Question: 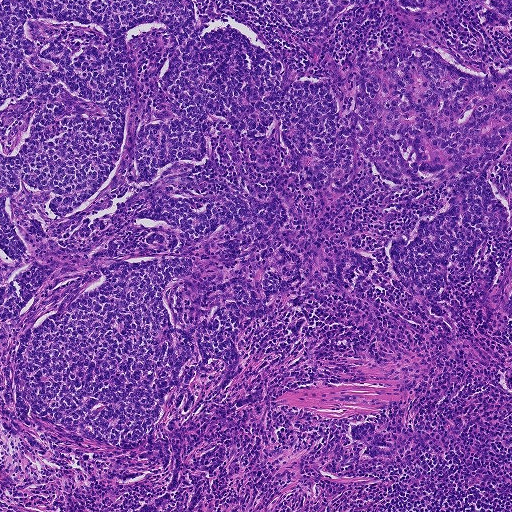
A 0.93-mm field of an H&E-stained sentinel lymph node from a breast-cancer patient (whole-slide image), shown at about 5×.
About how much of this crop is taken up by metastatic carcinoma?

Choices:
 (A) about 50% or more
 (B) about 5% or less
 (C) none: no tumour is outlined
 (D) about 25% to 45%
 (E) about 10% to 20%

Answer: (A) about 50% or more
Outlines of seven tumour regions, largest first (closed clockwise paths, crop pixels): region 1: (0, 0), (192, 0), (323, 82), (349, 143), (347, 99), (385, 48), (511, 70), (511, 224), (445, 303), (384, 259), (348, 294), (332, 281), (328, 250), (402, 238), (443, 191), (379, 179), (350, 147), (331, 197), (295, 181), (280, 131), (245, 141), (212, 117), (203, 165), (168, 178), (288, 212), (225, 275), (312, 270), (186, 422), (190, 451), (232, 448), (197, 511), (136, 511), (172, 468), (119, 481), (105, 473), (140, 457), (16, 408), (8, 369), (36, 312), (6, 319); region 2: (263, 0), (353, 0), (345, 7), (338, 20), (323, 25), (307, 27), (292, 24); region 3: (364, 422), (371, 422), (381, 431), (388, 432), (396, 437), (396, 451), (385, 458), (378, 458), (366, 452), (365, 446), (348, 435), (349, 428); region 4: (479, 0), (511, 0), (511, 21), (500, 27), (484, 26), (476, 13); region 5: (398, 0), (447, 0), (442, 8), (426, 12), (411, 9); region 6: (24, 432), (29, 434), (42, 446), (43, 451), (32, 450), (24, 440); region 7: (511, 277), (511, 312), (503, 299).
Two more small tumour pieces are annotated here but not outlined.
About 60% of the field is tumour.